Image:
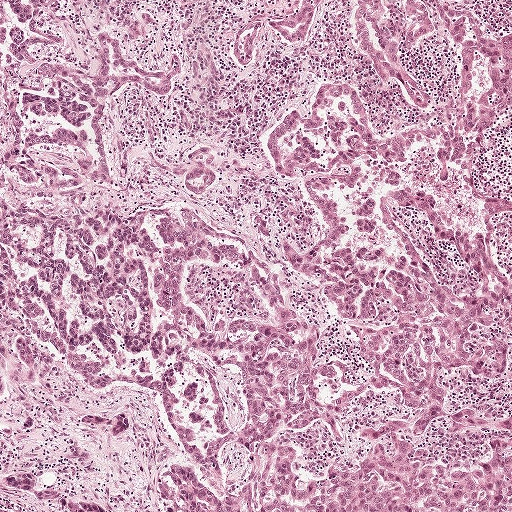
Lymph node section stained with H&E, from a whole-slide image of a breast-cancer sentinel node. Magnification about 5×, about 1 mm across the frame.
Question:
Show where the tumour is in this image.
Answer:
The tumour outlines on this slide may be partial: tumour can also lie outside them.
Tumour region outline (a closed clockwise path, crop pixels): (319, 182), (338, 209), (343, 245), (398, 247), (382, 200), (462, 293), (475, 291), (467, 268), (397, 209), (392, 192), (420, 192), (449, 222), (483, 230), (511, 282), (511, 511), (148, 511), (158, 474), (178, 463), (225, 489), (274, 445), (302, 448), (319, 478), (390, 434), (427, 456), (415, 460), (446, 470), (480, 463), (494, 438), (437, 429), (430, 443), (408, 429), (358, 433), (401, 398), (278, 247), (287, 232), (304, 248), (322, 236).
The annotated tumour makes up about 20% of the crop.